A 2.0-mm field of an H&E-stained sentinel lymph node from a breast-cancer patient (whole-slide image), shown at about 2.5×.
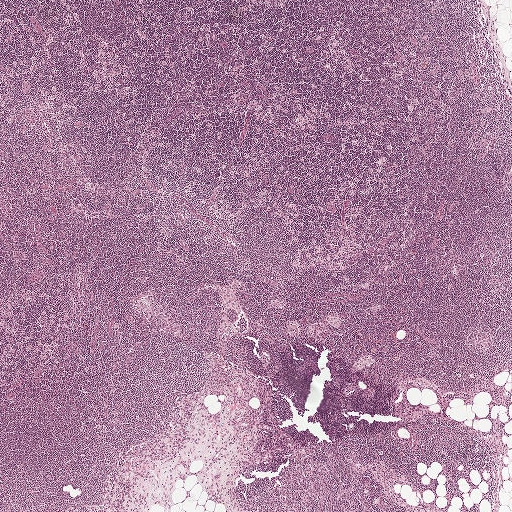
Question: Is there metastatic carcinoma in this field?
Answer: No, this field holds no outlined metastasis.